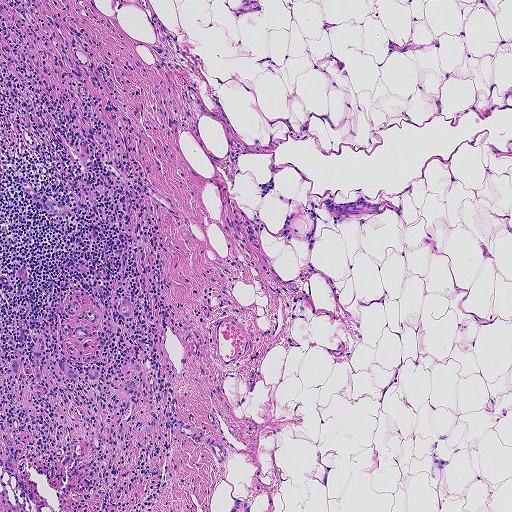
Lymph node section stained with H&E, from a whole-slide image of a breast-cancer sentinel node. Magnification about 5×, about 0.93 mm across the frame.
Boundaries of five metastatic tumour regions, simplified and listed clockwise, largest first: region 1: (63, 358), (67, 364), (77, 373), (77, 379), (70, 378), (58, 368), (56, 361); region 2: (8, 436), (13, 442), (11, 448), (12, 455), (14, 462), (15, 468), (14, 468), (8, 465), (0, 466), (0, 465), (7, 464), (6, 458), (10, 452), (6, 446), (6, 439); region 3: (124, 299), (129, 304), (131, 311), (129, 317), (122, 316), (119, 309); region 4: (150, 419), (156, 420), (156, 424), (146, 437), (146, 433), (147, 425); region 5: (14, 358), (19, 363), (19, 370), (15, 375), (10, 371), (10, 364).
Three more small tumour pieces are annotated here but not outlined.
Under 5% of the image area is annotated as tumour.